Image:
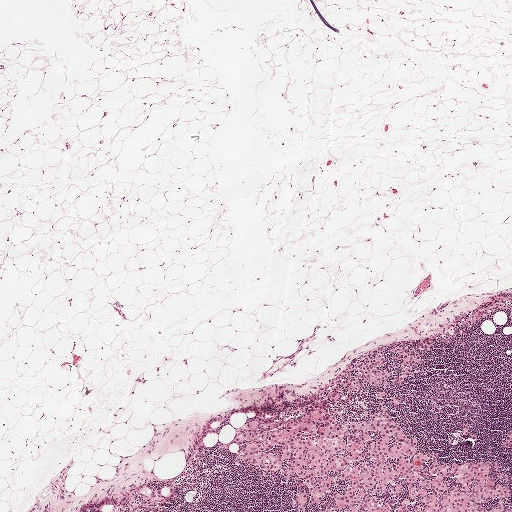
This is a crop of a whole-slide image: an H&E-stained breast-cancer sentinel lymph node section at roughly 2.5× magnification (the crop spans about 2.0 mm).
Question:
Trace the edge of each tumour region in this crop, as (x, y) pixel points.
Answer:
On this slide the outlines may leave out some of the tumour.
Boundaries of six metastatic tumour regions, simplified and listed clockwise, largest first: region 1: (353, 376), (369, 393), (343, 390), (329, 409), (341, 424), (385, 405), (416, 437), (415, 455), (437, 450), (439, 464), (499, 461), (510, 492), (504, 511), (301, 511), (291, 502), (306, 484), (240, 461), (237, 443), (218, 449), (255, 415), (294, 418); region 2: (400, 345), (417, 351), (423, 360), (422, 364), (418, 364), (417, 366), (423, 370), (422, 374), (415, 372), (413, 376), (408, 376), (397, 386), (392, 382), (401, 370), (401, 361), (393, 361), (399, 353), (394, 354), (392, 351), (393, 348); region 3: (376, 354), (384, 354), (385, 364), (376, 368), (378, 370), (385, 369), (390, 374), (386, 381), (390, 386), (385, 388), (383, 386), (384, 381), (377, 387), (369, 384), (368, 381), (366, 384), (363, 384), (362, 382), (363, 379), (366, 379), (365, 372), (356, 365), (364, 361), (363, 358), (367, 356), (369, 358), (374, 358); region 4: (510, 430), (511, 431), (511, 446), (510, 447), (504, 447), (498, 445), (500, 441), (505, 439), (506, 434), (508, 431); region 5: (428, 341), (431, 342), (433, 345), (433, 349), (423, 351), (415, 347), (416, 344), (421, 342), (425, 342); region 6: (398, 395), (403, 398), (404, 403), (400, 406), (395, 406), (391, 404), (389, 400), (392, 397).
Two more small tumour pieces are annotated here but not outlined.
About 10% of the image area is annotated as tumour.